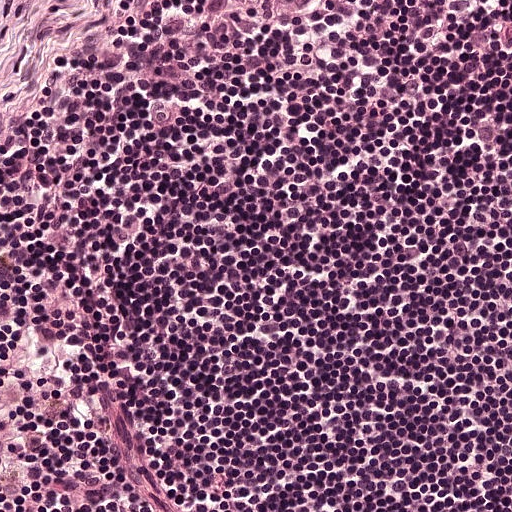
This is a crop of a whole-slide image: an H&E-stained breast-cancer sentinel lymph node section at roughly 20× magnification (the crop spans about 0.25 mm).